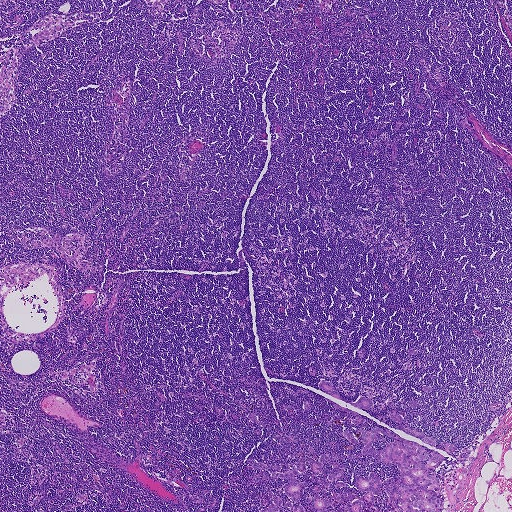
Lymph node section stained with H&E, from a whole-slide image of a breast-cancer sentinel node. Magnification about 2.5×, about 1.9 mm across the frame.
The outlined metastatic tumour's edge, as a closed clockwise path of 40 points: (320, 379), (354, 402), (369, 398), (364, 419), (385, 431), (378, 416), (393, 428), (393, 410), (401, 425), (456, 445), (454, 459), (434, 469), (440, 511), (314, 511), (311, 486), (300, 499), (304, 511), (260, 511), (273, 496), (289, 501), (289, 480), (248, 459), (281, 466), (282, 473), (299, 459), (338, 453), (345, 485), (334, 491), (363, 500), (356, 476), (375, 473), (383, 487), (386, 478), (400, 477), (397, 465), (338, 433), (359, 440), (360, 428), (372, 428), (335, 408).
The annotated tumour makes up about 5% of the crop.